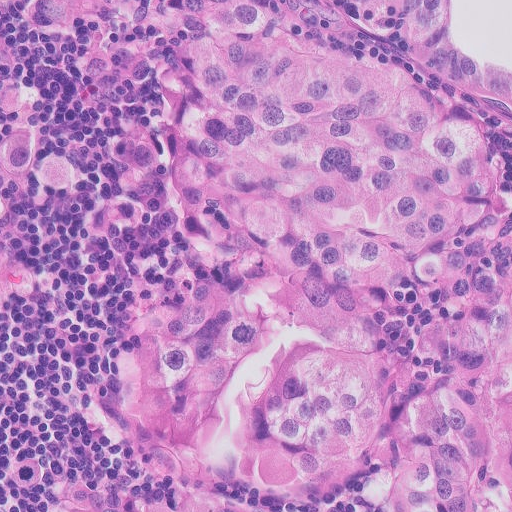
H&E-stained section of a sentinel lymph node (breast cancer), from a whole-slide image, viewed at about 20×: the field is about 0.26 mm across.
Boundaries of two metastatic tumour regions, simplified and listed clockwise, largest first: region 1: (511, 0), (511, 511), (0, 511), (96, 431), (148, 216), (124, 108), (148, 2); region 2: (0, 19), (12, 26), (60, 143), (0, 385).
The annotated tumour makes up about 80% of the crop.